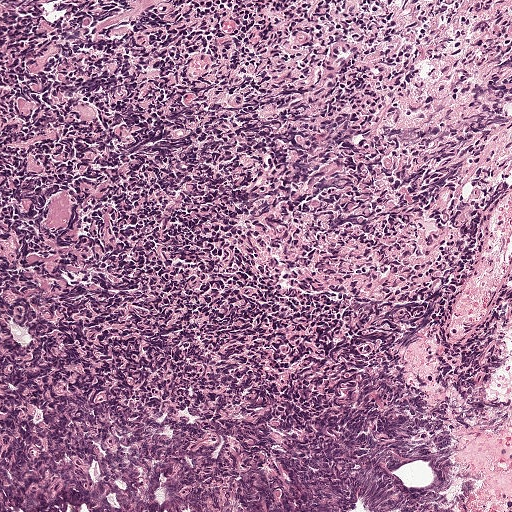
H&E-stained section of a sentinel lymph node (breast cancer), from a whole-slide image, viewed at about 10×: the field is about 0.5 mm across.
Question: Is any metastatic breast cancer visible in this crop?
Answer: No. No metastatic tumour is outlined in this field.